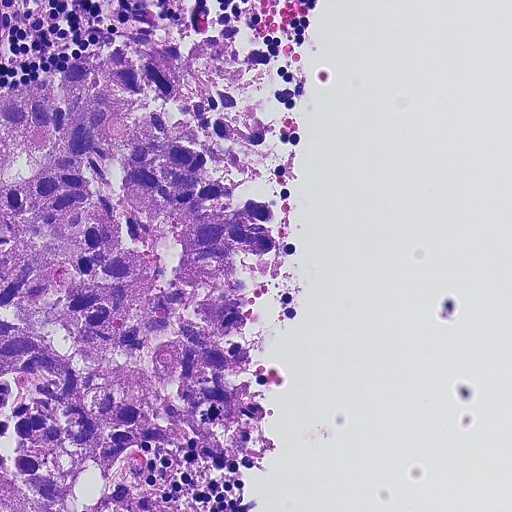
A 0.23-mm field of an H&E-stained sentinel lymph node from a breast-cancer patient (whole-slide image), shown at about 20×.
Metastatic tumour outline, simplified to 16 points and listed clockwise in crop pixels (x, y): (231, 22), (272, 54), (280, 103), (276, 257), (249, 302), (270, 410), (268, 460), (241, 474), (160, 454), (148, 477), (164, 497), (160, 511), (0, 511), (0, 93), (110, 36), (185, 48).
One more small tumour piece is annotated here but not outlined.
About 45% of this field is tumour.